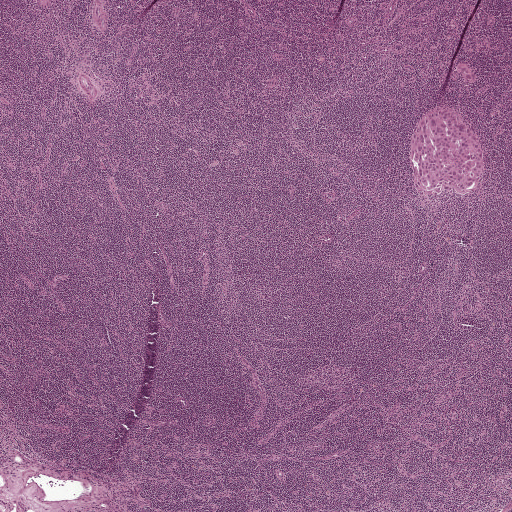
A 2.0-mm field of an H&E-stained sentinel lymph node from a breast-cancer patient (whole-slide image), shown at about 2.5×.
Boundaries of three metastatic tumour regions, simplified and listed clockwise, largest first: region 1: (443, 107), (462, 114), (469, 121), (483, 149), (484, 179), (479, 188), (462, 199), (452, 195), (433, 199), (423, 198), (416, 191), (408, 161), (412, 131), (424, 115), (432, 109); region 2: (463, 62), (471, 67), (476, 77), (471, 85), (465, 83), (463, 77), (458, 74), (455, 66), (458, 63); region 3: (34, 0), (53, 0), (48, 9), (38, 9).
Tumour covers under 5% of the frame.